This is a crop of a whole-slide image: an H&E-stained breast-cancer sentinel lymph node section at roughly 2.5× magnification (the crop spans about 2.0 mm).
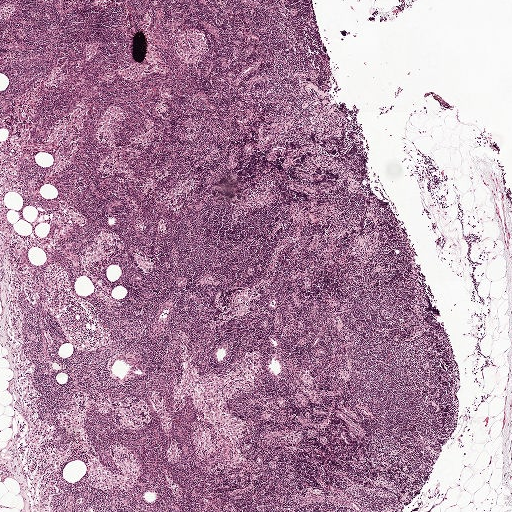
Question: Is there metastatic carcinoma in this field?
Answer: No, this field holds no outlined metastasis.